Question: 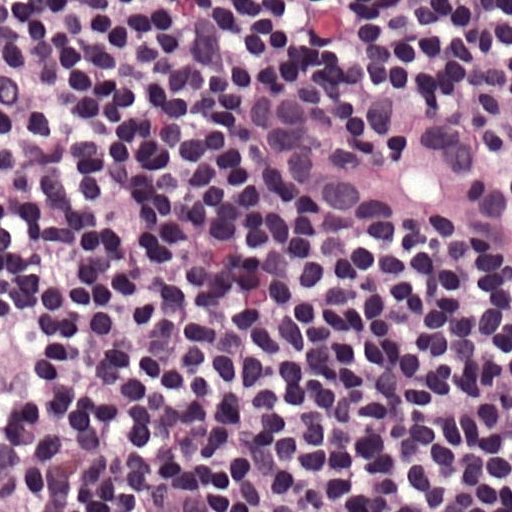
Which magnification is this H&E lymph node field most likely shown at?

Choices:
 (A) about 5×
 (B) about 20×
 (C) about 40×
 (D) about 10×
 (E) about 2.5×

Answer: (C) about 40×
This is a crop of a whole-slide image: an H&E-stained breast-cancer sentinel lymph node section at roughly 40× magnification (the crop spans about 0.12 mm).
The outlined metastatic tumour's edge, as a closed clockwise path of 13 points: (263, 78), (367, 79), (446, 102), (511, 143), (511, 274), (493, 278), (420, 251), (382, 251), (346, 233), (293, 182), (259, 164), (235, 135), (233, 96).
About 15% of the image area is annotated as tumour.